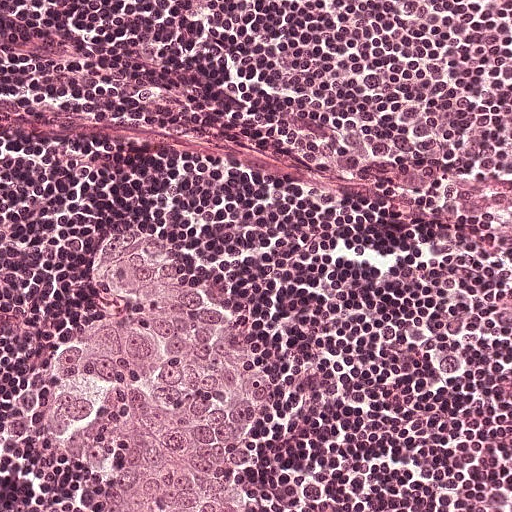
A 0.25-mm field of an H&E-stained sentinel lymph node from a breast-cancer patient (whole-slide image), shown at about 20×.
Outlines of two tumour regions, largest first (closed clockwise paths, crop pixels): region 1: (132, 206), (186, 229), (246, 326), (296, 480), (354, 511), (43, 511), (60, 466), (26, 397), (26, 352), (92, 218); region 2: (511, 461), (511, 511), (477, 511), (482, 506), (482, 502), (484, 500), (484, 497), (490, 494), (490, 491), (499, 482), (499, 480), (502, 474), (504, 471), (508, 471), (508, 466).
About 25% of this field is tumour.